A 0.51-mm field of an H&E-stained sentinel lymph node from a breast-cancer patient (whole-slide image), shown at about 10×.
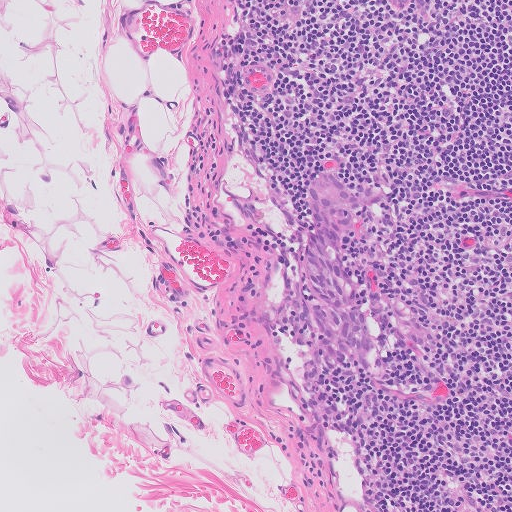
One metastatic tumour region; its boundary, reduced to 12 corners and listed clockwise: (331, 168), (355, 186), (364, 200), (364, 218), (349, 246), (373, 339), (362, 368), (346, 372), (317, 362), (298, 318), (298, 269), (316, 172).
The annotated tumour makes up about 5% of the crop.